Question: 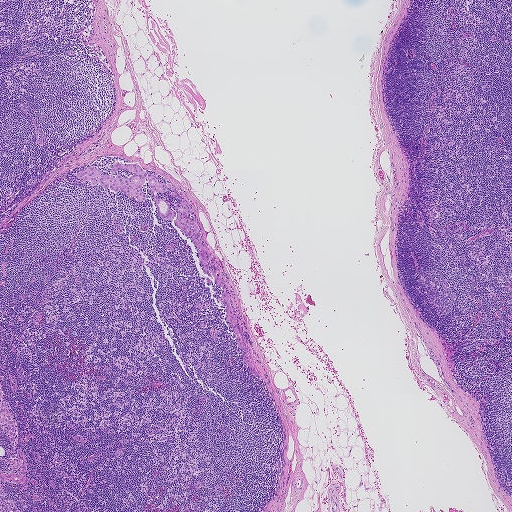
About what magnification does this crop show?

Choices:
 (A) about 20×
 (B) about 10×
 (C) about 40×
 (D) about 2.5×
 (E) about 5×

Answer: (D) about 2.5×
H&E-stained section of a sentinel lymph node (breast cancer), from a whole-slide image, viewed at about 2.5×: the field is about 1.9 mm across.
One annotated tumour region covers under 5% of the frame and lies mostly in its left half.
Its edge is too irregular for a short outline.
Under 5% of this field is tumour.